Lymph node section stained with H&E, from a whole-slide image of a breast-cancer sentinel node. Magnification about 20×, about 0.23 mm across the frame.
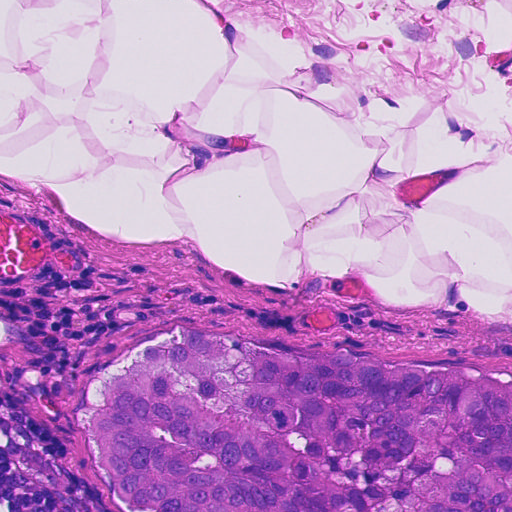
One metastatic tumour region; its boundary, reduced to 9 corners and listed clockwise: (182, 322), (315, 355), (351, 350), (511, 380), (511, 511), (126, 506), (88, 442), (81, 392), (117, 358).
About 25% of the image area is annotated as tumour.